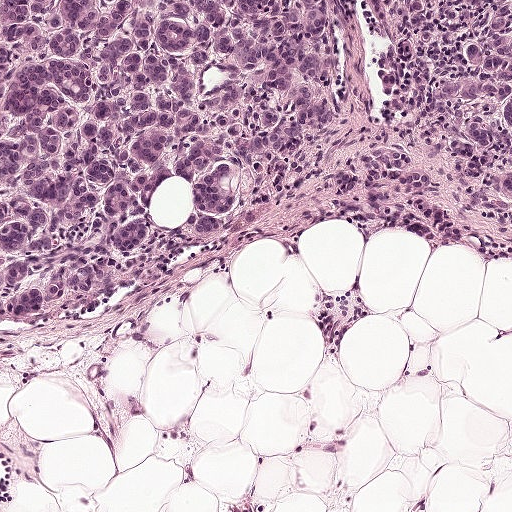
H&E-stained section of a sentinel lymph node (breast cancer), from a whole-slide image, viewed at about 10×: the field is about 0.5 mm across.
Outlines of two tumour regions, largest first (closed clockwise paths, crop pixels): region 1: (0, 0), (342, 0), (349, 118), (306, 185), (122, 300), (76, 316), (0, 322); region 2: (347, 0), (511, 0), (511, 211), (449, 182), (384, 42).
The annotated tumour makes up about 40% of the crop.